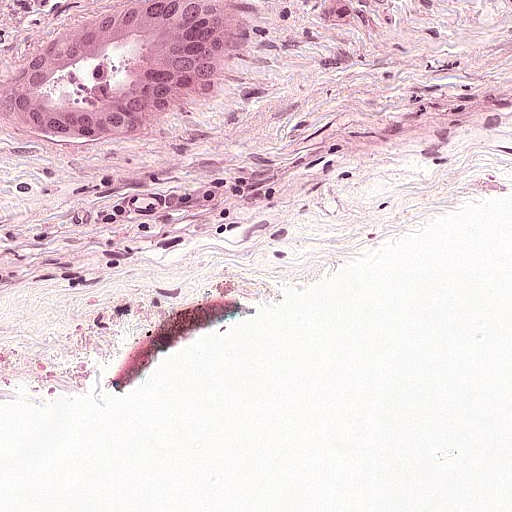
A 0.25-mm field of an H&E-stained sentinel lymph node from a breast-cancer patient (whole-slide image), shown at about 20×.
Metastatic tumour is annotated in this field.
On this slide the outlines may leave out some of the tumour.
Metastatic tumour outline, simplified to 7 points and listed clockwise in crop pixels (x, y): (0, 0), (274, 0), (242, 62), (192, 97), (145, 97), (61, 121), (2, 100).
The annotated tumour makes up about 10% of the crop.